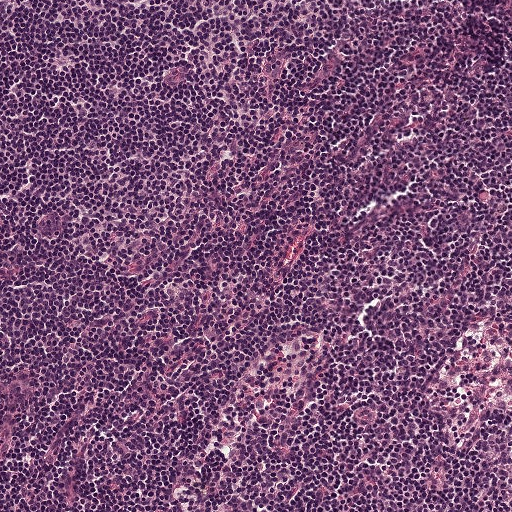
Lymph node section stained with H&E, from a whole-slide image of a breast-cancer sentinel node. Magnification about 10×, about 0.5 mm across the frame.